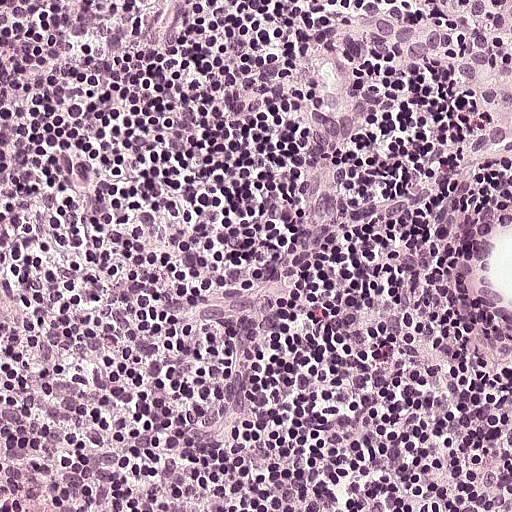
Lymph node section stained with H&E, from a whole-slide image of a breast-cancer sentinel node. Magnification about 20×, about 0.25 mm across the frame.